This is a crop of a whole-slide image: an H&E-stained breast-cancer sentinel lymph node section at roughly 10× magnification (the crop spans about 0.5 mm).
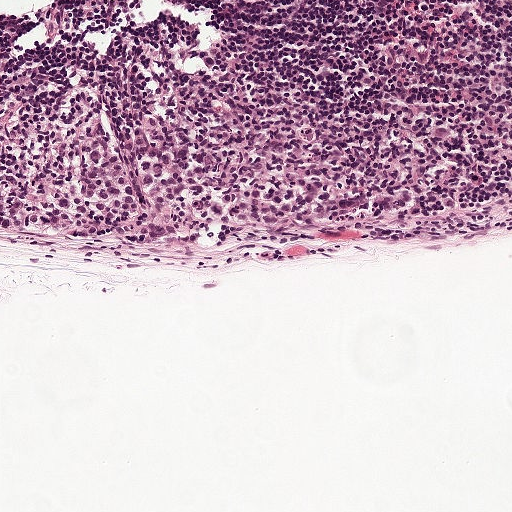
Metastatic tumour outline, simplified to 10 points and listed clockwise in crop pixels (x, y): (61, 80), (120, 82), (163, 109), (254, 96), (337, 123), (394, 206), (387, 232), (328, 253), (1, 238), (0, 92).
Tumour covers about 20% of the frame.